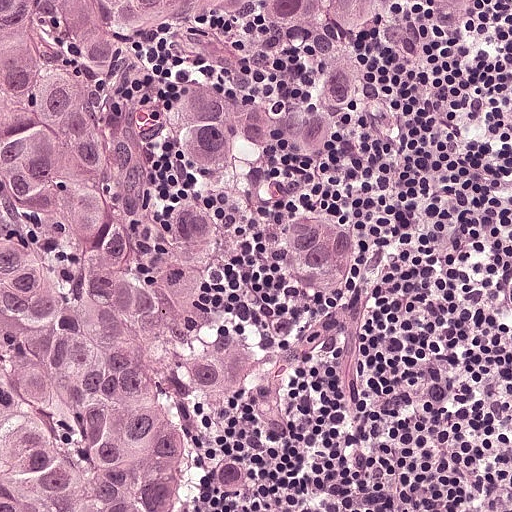
Lymph node section stained with H&E, from a whole-slide image of a breast-cancer sentinel node. Magnification about 20×, about 0.25 mm across the frame.
Question: Does this lymph node field contain metastatic tumour?
Answer: Yes.
The outlined metastatic tumour's edge, as a closed clockwise path of 11 points: (0, 0), (511, 0), (452, 67), (399, 103), (358, 160), (352, 217), (367, 319), (322, 362), (292, 453), (254, 510), (0, 511).
About 70% of the image area is annotated as tumour.